Image:
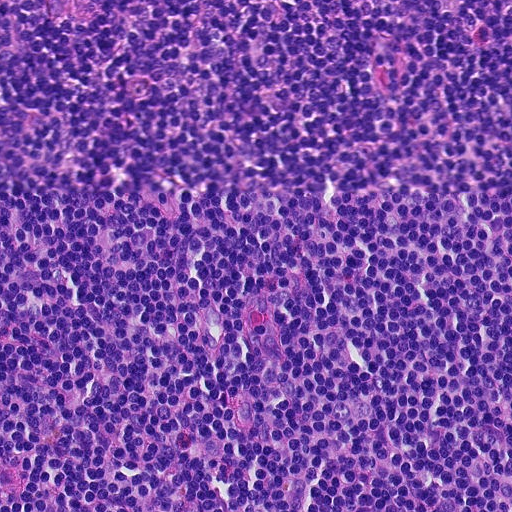
A 0.23-mm field of an H&E-stained sentinel lymph node from a breast-cancer patient (whole-slide image), shown at about 20×.
Question:
Is there metastatic carcinoma in this field?
Answer:
No: no metastatic tumour is outlined anywhere in this field.